Image:
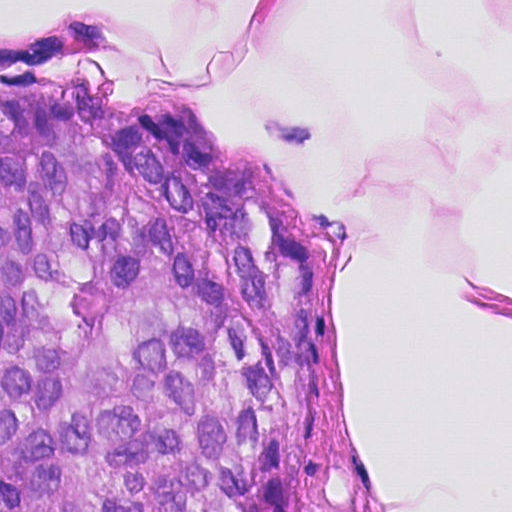
This is a crop of a whole-slide image: an H&E-stained breast-cancer sentinel lymph node section at roughly 40× magnification (the crop spans about 0.12 mm).
Question:
Describe where the metastatic carcinoma lies in this crop.
Answer:
The outlined metastatic tumour's edge, as a closed clockwise path of 10 points: (47, 77), (90, 85), (119, 110), (153, 92), (188, 108), (296, 221), (318, 334), (292, 511), (0, 511), (0, 87).
Tumour covers about 45% of the frame.